Lymph node section stained with H&E, from a whole-slide image of a breast-cancer sentinel node. Magnification about 20×, about 0.23 mm across the frame.
Image:
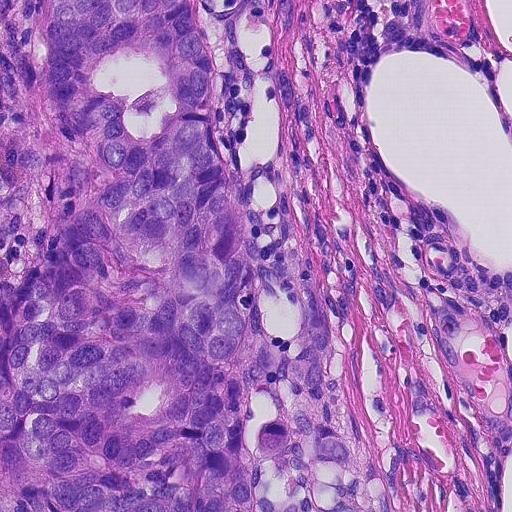
Question:
Is any metastatic breast cancer visible in this crop?
Answer:
Yes.
Tumour region outline (a closed clockwise path, crop pixels): (0, 0), (185, 0), (208, 50), (238, 204), (320, 292), (336, 330), (334, 408), (386, 511), (0, 511).
About 55% of the image area is annotated as tumour.